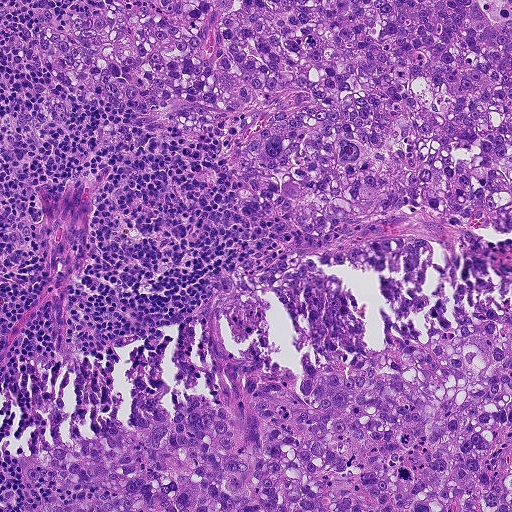
Lymph node section stained with H&E, from a whole-slide image of a breast-cancer sentinel node. Magnification about 10×, about 0.46 mm across the frame.
Boundaries of two metastatic tumour regions, simplified and listed clockwise, largest first: region 1: (76, 0), (511, 0), (511, 212), (196, 315), (235, 264), (251, 268), (406, 213), (306, 232), (241, 182), (232, 151), (253, 124), (246, 117), (173, 134), (79, 102), (32, 47), (42, 14), (112, 6); region 2: (510, 300), (511, 511), (39, 511), (48, 495), (74, 503), (92, 492), (57, 488), (43, 468), (24, 485), (26, 454), (158, 410), (222, 396), (235, 407), (320, 356), (436, 342).
Tumour covers about 60% of the frame.